Question: 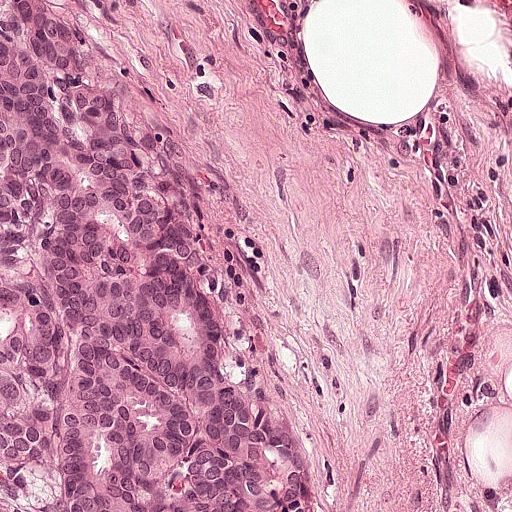
A 0.25-mm field of an H&E-stained sentinel lymph node from a breast-cancer patient (whole-slide image), shown at about 20×.
Estimate the proportion of this field that is metastatic tumour.

Choices:
 (A) about 10% to 20%
 (B) about 50% or more
 (C) about 25% to 45%
 (D) none: no tumour is outlined
 (E) about 5% or less

Answer: (B) about 50% or more
About 50% of the field is tumour.
One metastatic tumour region; its boundary, reduced to 7 corners and listed clockwise: (0, 0), (85, 0), (135, 44), (292, 308), (340, 449), (343, 508), (0, 511).